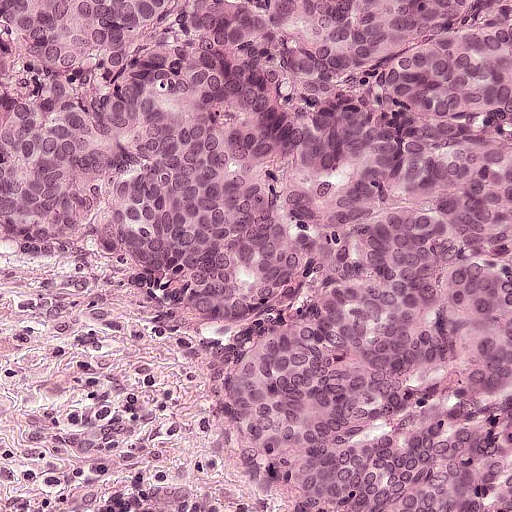
H&E-stained section of a sentinel lymph node (breast cancer), from a whole-slide image, viewed at about 20×: the field is about 0.25 mm across.
The outlined metastatic tumour's edge, as a closed clockwise path of 7 points: (0, 0), (511, 0), (511, 511), (259, 511), (156, 356), (26, 270), (0, 269).
About 85% of the image area is annotated as tumour.